H&E-stained section of a sentinel lymph node (breast cancer), from a whole-slide image, viewed at about 2.5×: the field is about 2.0 mm across.
Question: 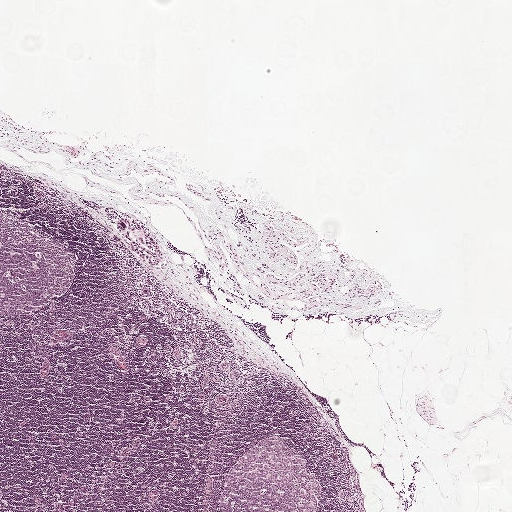
Roughly what share of this field is metastatic tumour?

Choices:
 (A) about 10% to 20%
 (B) about 50% or more
 (C) none: no tumour is outlined
 (D) about 25% to 45%
 (E) about 5% or less

Answer: (E) about 5% or less
Under 5% of the field is tumour.
Metastatic tumour outline, simplified to 12 points and listed clockwise in crop pixels (x, y): (120, 217), (140, 223), (158, 242), (163, 257), (162, 265), (158, 267), (147, 265), (140, 259), (133, 252), (128, 241), (123, 237), (116, 224).